Question: 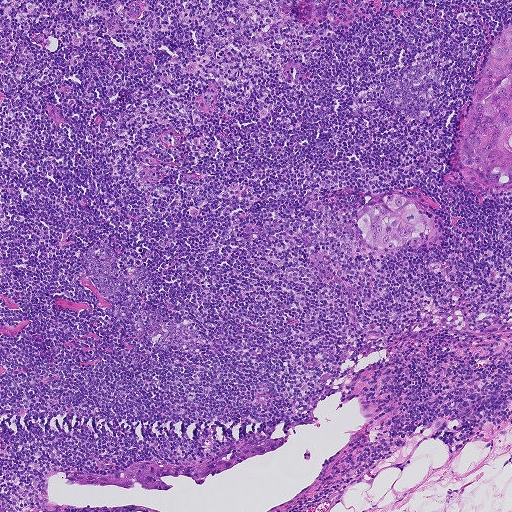
Lymph node section stained with H&E, from a whole-slide image of a breast-cancer sentinel node. Magnification about 5×, about 0.93 mm across the frame.
About how much of this crop is taken up by metastatic carcinoma?

Choices:
 (A) about 50% or more
 (B) about 5% or less
 (C) about 10% to 20%
 (D) about 25% to 45%
 (E) none: no tumour is outlined

Answer: (B) about 5% or less
About 5% of the field is tumour.
Outlines of three tumour regions, largest first (closed clockwise paths, crop pixels): region 1: (511, 22), (511, 191), (488, 190), (461, 178), (457, 158), (462, 118), (490, 49), (500, 31); region 2: (388, 193), (398, 193), (408, 197), (421, 212), (430, 216), (434, 226), (432, 235), (422, 241), (412, 242), (394, 250), (373, 249), (364, 245), (358, 237), (354, 227), (357, 217), (379, 197); region 3: (285, 438), (273, 449), (249, 457), (234, 468), (209, 475), (202, 484), (183, 475), (165, 476), (160, 478), (170, 489), (145, 489), (134, 484), (130, 489), (124, 489), (112, 485), (69, 483), (64, 473), (111, 473), (140, 462), (152, 461), (163, 466), (182, 468), (206, 464), (250, 444).